This is a crop of a whole-slide image: an H&E-stained breast-cancer sentinel lymph node section at roughly 5× magnification (the crop spans about 0.93 mm).
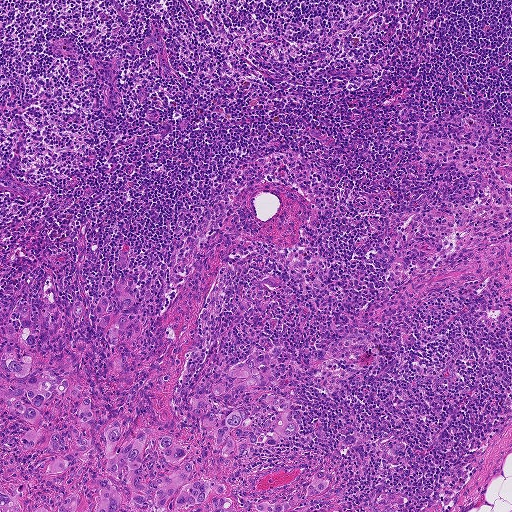
Metastatic tumour is annotated in this field.
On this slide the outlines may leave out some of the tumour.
Outlines of three tumour regions, largest first (closed clockwise paths, crop pixels): region 1: (21, 306), (36, 369), (86, 384), (91, 445), (103, 451), (117, 419), (121, 444), (144, 430), (174, 436), (197, 476), (223, 482), (240, 511), (0, 511), (0, 386), (13, 387), (0, 351), (10, 324), (25, 352); region 2: (124, 277), (126, 284), (124, 291), (131, 294), (133, 302), (121, 312), (140, 323), (140, 338), (134, 341), (131, 327), (120, 331), (115, 344), (106, 336), (105, 329), (98, 326), (98, 318), (94, 316), (95, 308), (106, 295), (114, 309), (116, 302), (113, 287); region 3: (323, 469), (332, 478), (332, 485), (328, 491), (318, 500), (316, 506), (322, 510), (335, 510), (336, 511), (308, 511), (311, 509), (312, 502), (307, 498), (296, 507), (286, 511), (258, 511), (250, 509), (251, 503), (258, 500), (278, 499), (298, 491), (316, 471).
One more annotated tumour region covers under 5% of the frame and lies mostly in its bottom half.
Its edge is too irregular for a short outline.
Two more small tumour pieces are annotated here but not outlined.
About 10% of the image area is annotated as tumour.